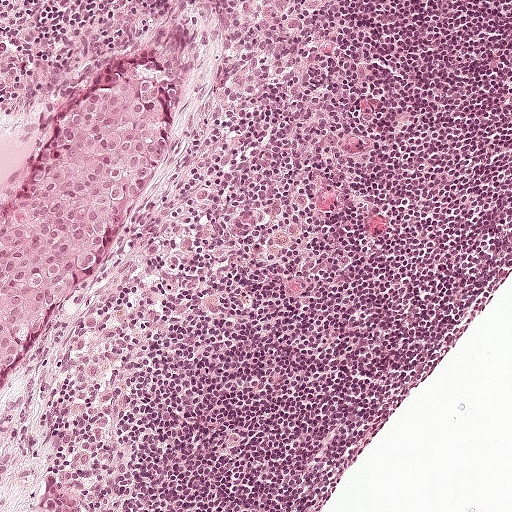
Lymph node section stained with H&E, from a whole-slide image of a breast-cancer sentinel node. Magnification about 10×, about 0.5 mm across the frame.
Question: Where is the metastatic tumour in this field?
Answer: One metastatic tumour region; its boundary, reduced to 11 corners and listed clockwise: (169, 50), (188, 91), (183, 137), (148, 209), (92, 256), (67, 308), (0, 392), (0, 196), (30, 178), (46, 140), (132, 61).
The annotated tumour makes up about 10% of the crop.